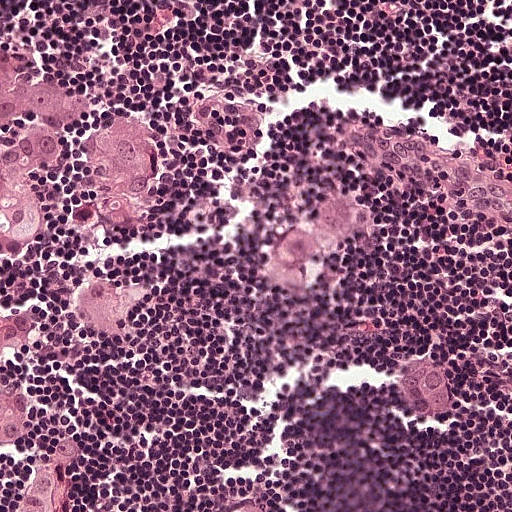
H&E-stained section of a sentinel lymph node (breast cancer), from a whole-slide image, viewed at about 20×: the field is about 0.25 mm across.
This field holds annotated metastatic tumour.
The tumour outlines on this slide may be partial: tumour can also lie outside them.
Outlines of four tumour regions, largest first (closed clockwise paths, crop pixels): region 1: (0, 54), (14, 60), (17, 66), (62, 84), (89, 105), (94, 118), (78, 132), (70, 158), (51, 184), (49, 226), (26, 250), (12, 253), (0, 247), (0, 154), (23, 142), (25, 131), (0, 140); region 2: (119, 117), (144, 126), (162, 144), (160, 188), (144, 219), (126, 234), (111, 234), (111, 230), (92, 217), (94, 206), (86, 182), (78, 172), (80, 145); region 3: (74, 436), (80, 438), (84, 442), (70, 490), (55, 511), (14, 511), (36, 470), (38, 457), (54, 441); region 4: (18, 380), (25, 383), (25, 386), (28, 386), (30, 391), (30, 417), (28, 430), (24, 436), (17, 438), (1, 445), (0, 383).
About 10% of the image area is annotated as tumour.